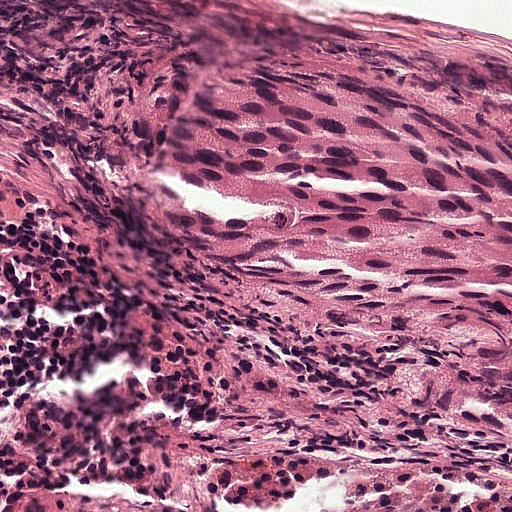
H&E-stained section of a sentinel lymph node (breast cancer), from a whole-slide image, viewed at about 20×: the field is about 0.25 mm across.
Question: Where is the metastatic tumour in this field?
Answer: One metastatic tumour region; its boundary, reduced to 11 corners and listed clockwise: (120, 1), (430, 4), (511, 48), (511, 437), (419, 403), (299, 326), (256, 266), (151, 192), (117, 86), (77, 58), (86, 12).
About 45% of this field is tumour.